Image:
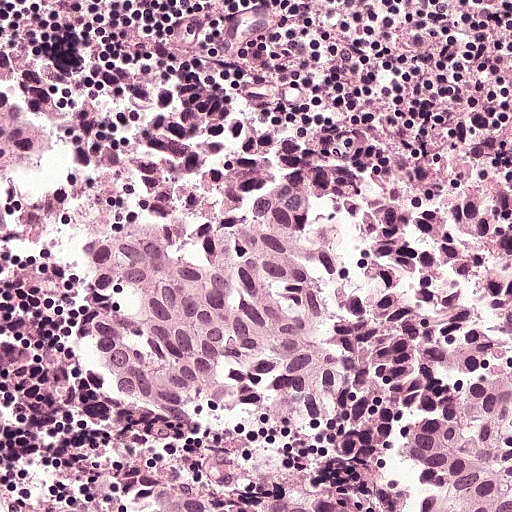
This is a crop of a whole-slide image: an H&E-stained breast-cancer sentinel lymph node section at roughly 20× magnification (the crop spans about 0.25 mm).
Question:
Is there metastatic carcinoma in this field?
Answer:
Yes.
Outlines of two tumour regions, largest first (closed clockwise paths, crop pixels): region 1: (0, 44), (77, 52), (142, 98), (262, 114), (300, 138), (354, 138), (454, 174), (511, 206), (511, 511), (421, 511), (420, 450), (371, 472), (260, 410), (198, 433), (154, 419), (99, 378), (82, 268), (52, 248), (0, 246); region 2: (168, 473), (195, 473), (196, 476), (231, 492), (336, 495), (369, 511), (136, 511), (159, 498).
The annotated tumour makes up about 60% of the crop.

Image:
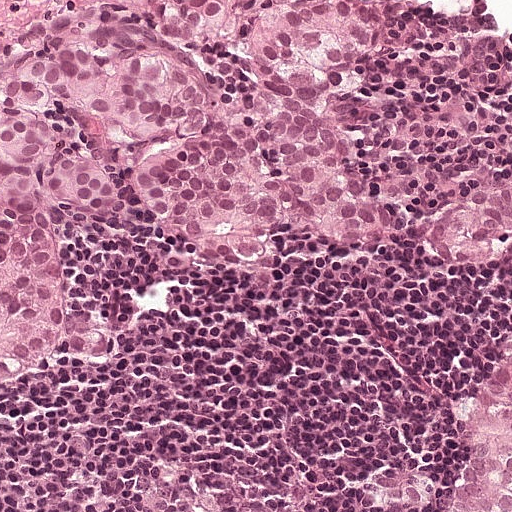
This is a crop of a whole-slide image: an H&E-stained breast-cancer sentinel lymph node section at roughly 20× magnification (the crop spans about 0.25 mm).
Question:
Is there metastatic carcinoma in this field?
Answer:
Yes.
Three metastatic tumour regions, each outlined as a closed clockwise path in crop pixels (x, y), largest first: region 1: (90, 0), (139, 4), (218, 92), (242, 99), (257, 89), (250, 67), (208, 46), (166, 0), (363, 0), (379, 12), (381, 52), (368, 60), (360, 94), (340, 96), (340, 115), (368, 157), (368, 204), (385, 212), (381, 249), (278, 234), (278, 258), (249, 270), (199, 254), (132, 175), (131, 138), (88, 108), (64, 106), (60, 126), (120, 198), (108, 210), (50, 202), (73, 308), (110, 324), (113, 360), (47, 365), (0, 386), (0, 98), (18, 33); region 2: (511, 344), (511, 511), (444, 511), (458, 500), (460, 480), (468, 459), (466, 440), (461, 428), (456, 426), (460, 400), (464, 388), (474, 386), (494, 372); region 3: (511, 181), (511, 236), (499, 260), (481, 265), (468, 265), (441, 257), (428, 244), (444, 216), (470, 192), (478, 188).
About 40% of this field is tumour.

Image:
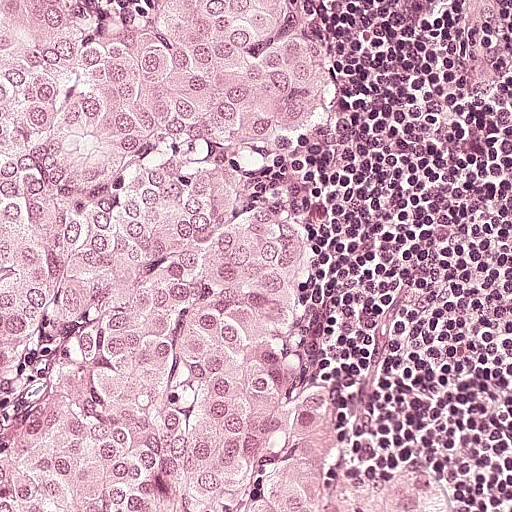
H&E-stained section of a sentinel lymph node (breast cancer), from a whole-slide image, viewed at about 20×: the field is about 0.25 mm across.
Question:
Is there metastatic carcinoma in this field?
Answer:
Yes.
One metastatic tumour region; its boundary, reduced to 14 corners and listed clockwise: (0, 0), (83, 0), (113, 11), (122, 0), (332, 0), (335, 99), (275, 164), (292, 230), (286, 384), (321, 416), (332, 461), (429, 464), (448, 510), (0, 511).
The annotated tumour makes up about 60% of the crop.

Image:
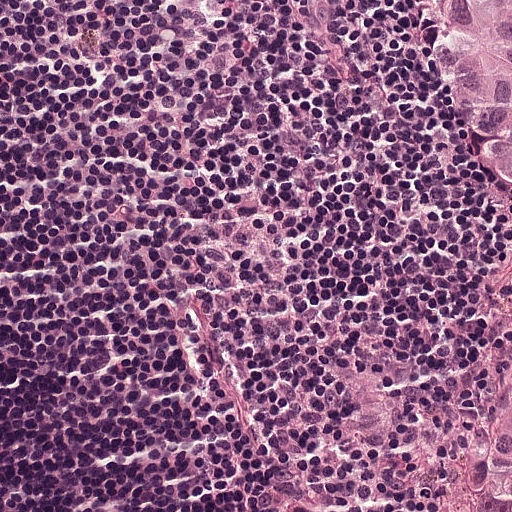
A 0.25-mm field of an H&E-stained sentinel lymph node from a breast-cancer patient (whole-slide image), shown at about 20×.
Question:
Is there metastatic carcinoma in this field?
Answer:
Yes.
Outlines of two tumour regions, largest first (closed clockwise paths, crop pixels): region 1: (511, 346), (511, 511), (308, 511), (334, 472), (360, 460), (405, 458), (476, 424), (496, 390); region 2: (402, 0), (511, 0), (511, 207), (432, 88).
About 10% of the image area is annotated as tumour.